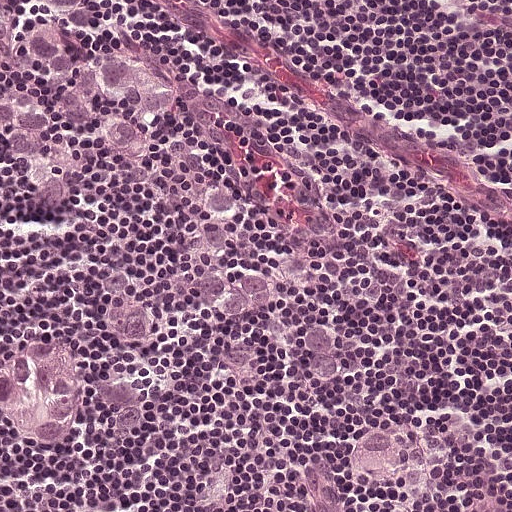
This is a crop of a whole-slide image: an H&E-stained breast-cancer sentinel lymph node section at roughly 20× magnification (the crop spans about 0.25 mm).
This field holds annotated metastatic tumour.
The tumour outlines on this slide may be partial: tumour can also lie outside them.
The outlined metastatic tumour's edge, as a closed clockwise path of 40 points: (0, 0), (66, 0), (88, 34), (91, 68), (157, 112), (168, 144), (159, 184), (191, 193), (235, 234), (234, 300), (265, 312), (266, 340), (290, 338), (334, 367), (338, 424), (308, 436), (273, 390), (254, 386), (262, 414), (228, 428), (192, 387), (157, 374), (130, 396), (141, 437), (132, 462), (91, 452), (80, 436), (54, 477), (0, 474), (0, 380), (78, 359), (88, 317), (151, 301), (159, 268), (133, 208), (116, 196), (92, 198), (73, 226), (38, 240), (1, 194).
About 25% of the image area is annotated as tumour.